Image:
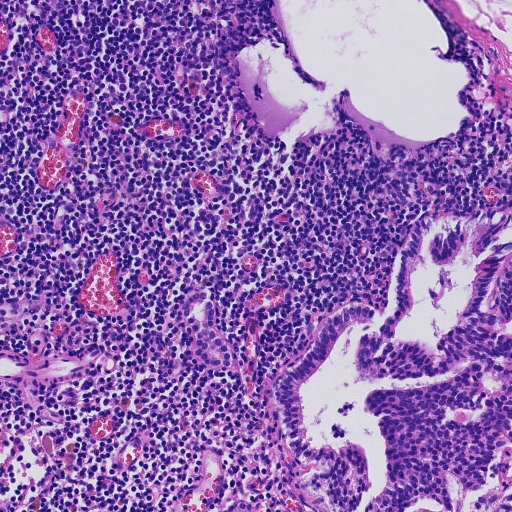
A 0.46-mm field of an H&E-stained sentinel lymph node from a breast-cancer patient (whole-slide image), shown at about 10×.
Question:
Which parts of this field are metastatic tumour? Answer with the outline of each region, in pixels.
Answer:
Outlines of three tumour regions, largest first (closed clockwise paths, crop pixels): region 1: (511, 201), (511, 511), (444, 511), (422, 500), (408, 510), (328, 511), (303, 487), (308, 469), (291, 456), (273, 389), (330, 314), (348, 302), (382, 316), (394, 262), (424, 215); region 2: (206, 292), (216, 305), (212, 320), (231, 345), (235, 360), (223, 369), (208, 369), (196, 358), (192, 330), (181, 318), (179, 302), (191, 293); region 3: (233, 496), (249, 500), (261, 510), (260, 511), (223, 511), (222, 508).
The annotated tumour makes up about 20% of the crop.